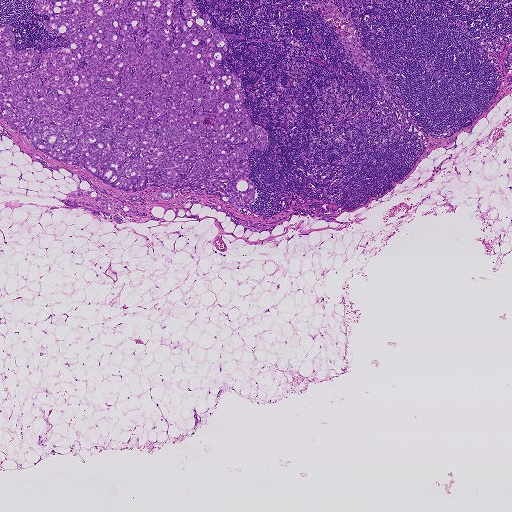
A 1.9-mm field of an H&E-stained sentinel lymph node from a breast-cancer patient (whole-slide image), shown at about 2.5×.
Question: Where is the metastatic tumour in this field? Give each region's outline as (x, y) pixel points.
Answer: Two metastatic tumour regions, each outlined as a closed clockwise path in crop pixels (x, y), largest first: region 1: (34, 0), (179, 0), (185, 21), (194, 0), (219, 31), (244, 35), (224, 38), (220, 66), (268, 142), (249, 154), (251, 205), (186, 187), (133, 201), (1, 118), (0, 24), (19, 50), (69, 41), (44, 30); region 2: (72, 190), (96, 192), (97, 196), (106, 199), (112, 197), (117, 204), (126, 206), (147, 215), (140, 216), (118, 209), (118, 214), (122, 216), (125, 222), (122, 223), (116, 223), (110, 216), (107, 216), (101, 212), (98, 213), (100, 215), (93, 214), (88, 212), (81, 206), (67, 207), (61, 199), (66, 197).
The annotated tumour makes up about 15% of the crop.